This is a crop of a whole-slide image: an H&E-stained breast-cancer sentinel lymph node section at roughly 10× magnification (the crop spans about 0.5 mm).
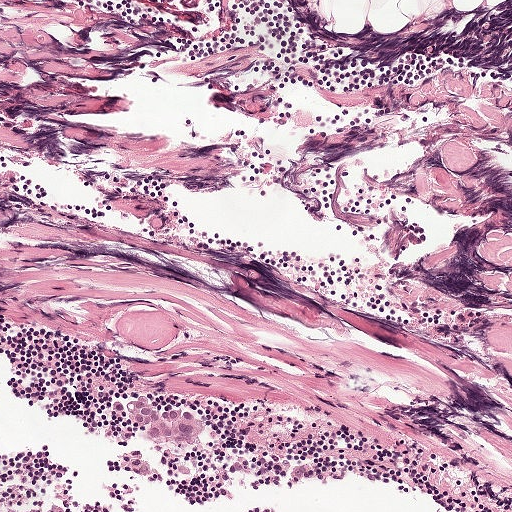
The outlined metastatic tumour's edge, as a closed clockwise path of 16 points: (137, 394), (166, 400), (205, 422), (206, 432), (200, 440), (200, 447), (192, 450), (164, 450), (157, 448), (150, 444), (148, 433), (143, 427), (125, 424), (109, 414), (108, 405), (117, 397).
Under 5% of this field is tumour.